Question: 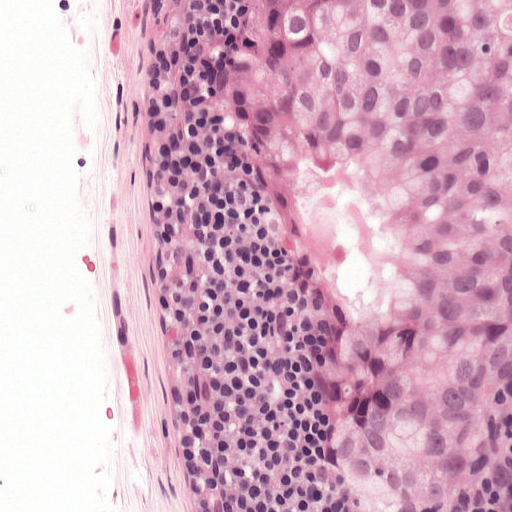
At roughly what magnification is this field shown?

Choices:
 (A) about 10×
 (B) about 40×
 (C) about 20×
 (D) about 5×
 (E) about 2.5×

Answer: (C) about 20×
This is a crop of a whole-slide image: an H&E-stained breast-cancer sentinel lymph node section at roughly 20× magnification (the crop spans about 0.25 mm).
One metastatic tumour region; its boundary, reduced to 10 corners and listed clockwise: (216, 0), (511, 0), (511, 410), (489, 468), (437, 511), (344, 511), (310, 457), (316, 300), (281, 260), (252, 188).
Tumour covers about 45% of the frame.